Lymph node section stained with H&E, from a whole-slide image of a breast-cancer sentinel node. Magnification about 5×, about 1 mm across the frame.
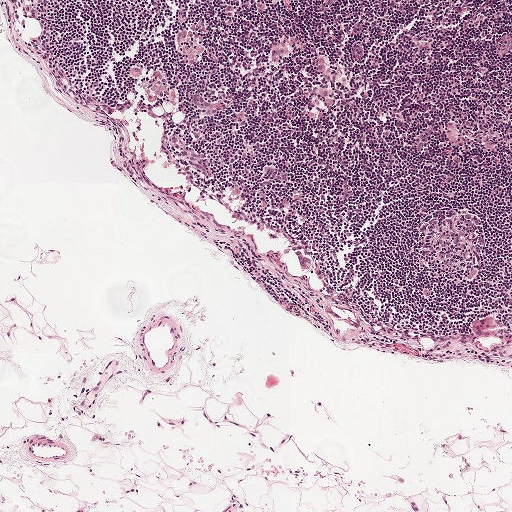
Question: Is any metastatic breast cancer visible in this crop?
Answer: No. No metastatic tumour is outlined in this field.